H&E-stained section of a sentinel lymph node (breast cancer), from a whole-slide image, viewed at about 20×: the field is about 0.25 mm across.
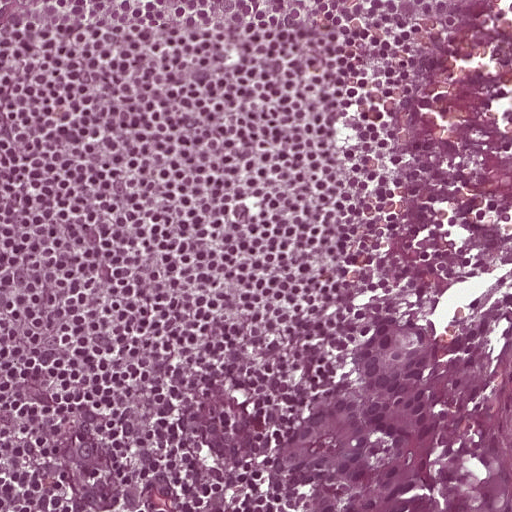
Metastatic tumour outline, simplified to 12 points and listed clockwise in crop pixels (x, y): (386, 302), (494, 326), (500, 356), (488, 448), (498, 485), (488, 511), (243, 511), (251, 494), (250, 433), (296, 420), (335, 376), (354, 308).
About 15% of the image area is annotated as tumour.